Question: 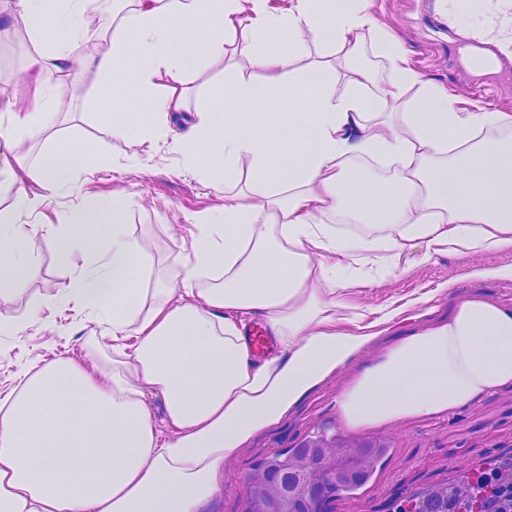
H&E-stained section of a sentinel lymph node (breast cancer), from a whole-slide image, viewed at about 20×: the field is about 0.23 mm across.
Estimate the proportion of this field that is metastatic tumour.

Choices:
 (A) about 25% to 45%
 (B) about 5% or less
 (C) none: no tumour is outlined
 (D) about 50% or more
 (E) about 10% to 20%

Answer: (B) about 5% or less
About 5% of the field is tumour.
One metastatic tumour region; its boundary, reduced to 14 corners and listed clockwise: (348, 430), (378, 431), (399, 438), (394, 457), (380, 464), (372, 485), (358, 495), (340, 495), (320, 511), (226, 511), (236, 488), (238, 462), (292, 448), (304, 438).
Question: 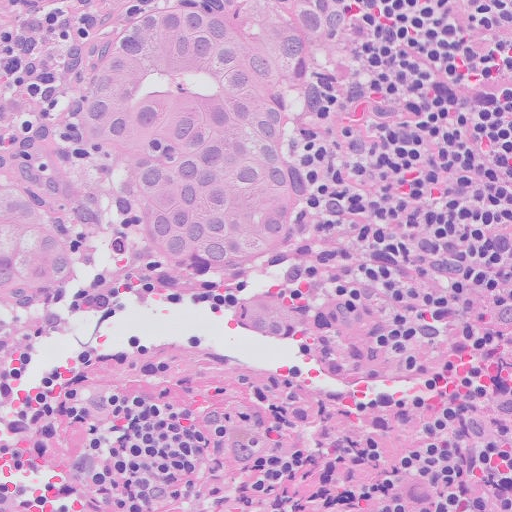
This is a crop of a whole-slide image: an H&E-stained breast-cancer sentinel lymph node section at roughly 20× magnification (the crop spans about 0.26 mm).
Estimate the proportion of this field that is metastatic tumour.

Choices:
 (A) about 5% or less
 (B) about 25% to 45%
 (C) none: no tumour is outlined
 (D) about 10% to 20%
 (E) about 50% or more

Answer: (B) about 25% to 45%
About 35% of the field is tumour.
Metastatic tumour outline, simplified to 8 points and listed clockwise in crop pixels (x, y): (133, 4), (337, 5), (360, 64), (320, 147), (325, 204), (263, 268), (0, 321), (0, 138).
Question: 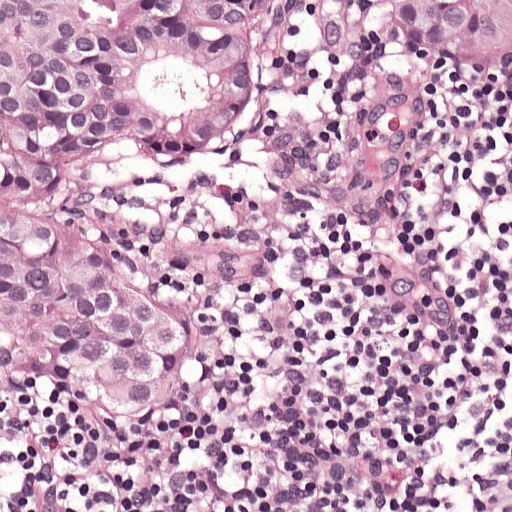
H&E-stained section of a sentinel lymph node (breast cancer), from a whole-slide image, viewed at about 20×: the field is about 0.25 mm across.
Estimate the proportion of this field that is metastatic tumour.

Choices:
 (A) about 5% or less
 (B) about 50% or more
 (C) about 25% to 45%
 (D) about 10% to 20%
 (E) none: no tumour is outlined

Answer: (C) about 25% to 45%
About 35% of the field is tumour.
Two metastatic tumour regions, each outlined as a closed clockwise path in crop pixels (x, y), largest first: region 1: (0, 0), (314, 0), (276, 46), (266, 110), (201, 169), (115, 144), (86, 187), (192, 282), (205, 331), (197, 378), (122, 409), (0, 363); region 2: (354, 0), (511, 0), (511, 72), (431, 73).
Question: 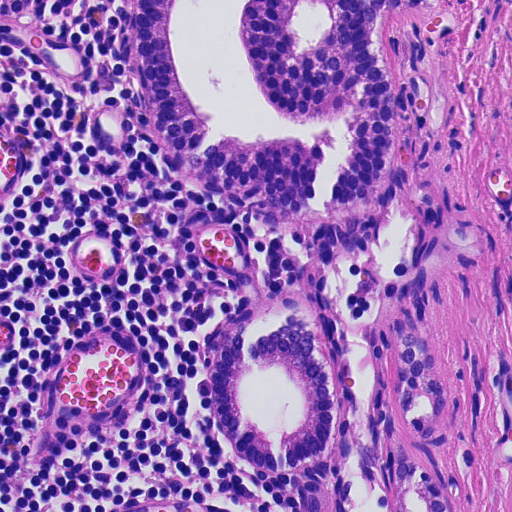
H&E-stained section of a sentinel lymph node (breast cancer), from a whole-slide image, viewed at about 20×: the field is about 0.23 mm across.
Estimate the proportion of this field that is metastatic tumour.

Choices:
 (A) about 10% to 20%
 (B) about 50% or more
 (C) none: no tumour is outlined
 (D) about 5% or less
 (E) about 25% to 45%

Answer: (E) about 25% to 45%
Boundaries of five metastatic tumour regions, simplified and listed clockwise, largest first: region 1: (138, 0), (441, 0), (380, 18), (399, 106), (391, 162), (411, 176), (402, 207), (416, 228), (412, 300), (379, 299), (380, 316), (362, 326), (337, 318), (320, 297), (325, 272), (276, 226), (187, 178), (146, 118); region 2: (296, 286), (340, 384), (338, 460), (326, 511), (296, 511), (300, 479), (246, 468), (222, 439), (208, 403), (208, 366), (218, 329), (240, 304); region 3: (401, 314), (429, 338), (438, 374), (444, 412), (433, 447), (406, 424), (390, 390), (392, 350); region 4: (397, 446), (438, 472), (452, 511), (390, 511); region 5: (0, 0), (33, 0), (8, 14), (0, 12).
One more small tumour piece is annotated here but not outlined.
About 35% of the field is tumour.